Question: 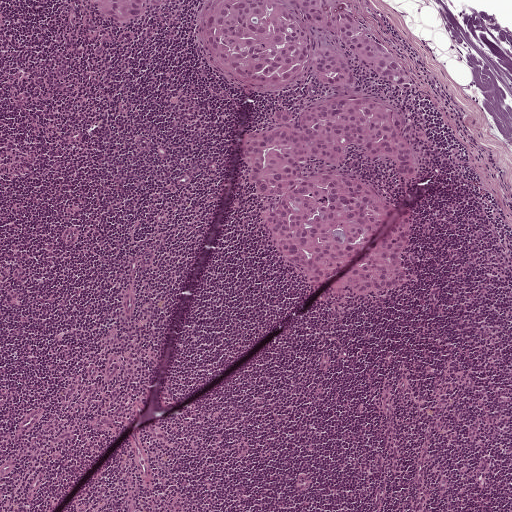
Which magnification is this H&E lymph node field most likely shown at?

Choices:
 (A) about 40×
 (B) about 5×
 (C) about 20×
 (D) about 10×
 (E) about 2.5×

Answer: (B) about 5×
This is a crop of a whole-slide image: an H&E-stained breast-cancer sentinel lymph node section at roughly 5× magnification (the crop spans about 1 mm).
Outlines of two tumour regions, largest first (closed clockwise paths, crop pixels): region 1: (347, 0), (403, 63), (404, 82), (385, 83), (326, 35), (366, 94), (405, 109), (420, 163), (409, 178), (358, 147), (341, 168), (407, 217), (410, 289), (319, 303), (271, 244), (242, 137), (333, 93), (309, 67), (276, 96), (221, 77), (197, 30), (220, 2); region 2: (81, 0), (173, 0), (151, 17), (134, 24), (115, 25), (96, 19).
About 15% of the image area is annotated as tumour.